Question: 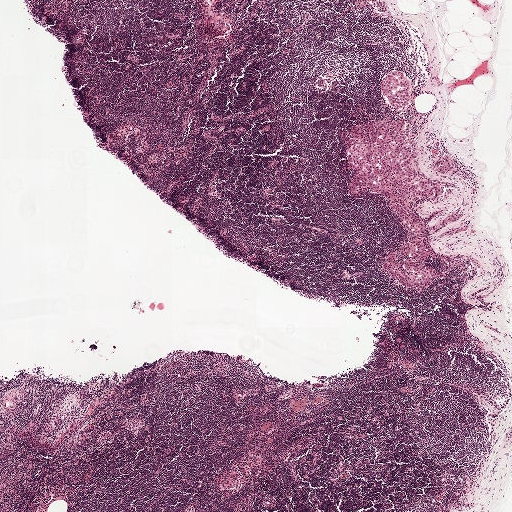
H&E-stained section of a sentinel lymph node (breast cancer), from a whole-slide image, viewed at about 2.5×: the field is about 2.0 mm across.
What fraction of the image area is metastatic tumour?

Choices:
 (A) about 10% to 20%
 (B) about 25% to 45%
 (C) none: no tumour is outlined
 (D) about 5% or less
 (E) about 50% or more

Answer: (D) about 5% or less
About 5% of the field is tumour.
Outlines of four tumour regions, largest first (closed clockwise paths, crop pixels): region 1: (384, 119), (399, 121), (418, 152), (419, 173), (441, 189), (436, 197), (413, 199), (429, 250), (423, 263), (438, 274), (425, 288), (413, 290), (382, 271), (386, 257), (407, 240), (383, 198), (347, 195), (354, 173), (345, 150); region 2: (397, 71), (405, 75), (408, 80), (411, 91), (405, 108), (393, 109), (384, 98), (380, 83), (387, 73); region 3: (444, 156), (448, 158), (453, 164), (453, 167), (451, 171), (440, 174), (435, 172), (433, 166), (436, 160); region 4: (458, 209), (462, 216), (448, 227), (440, 227), (439, 224), (441, 219), (451, 212).